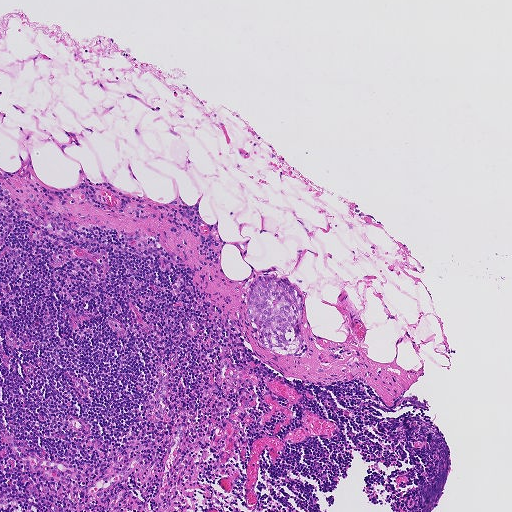
Lymph node section stained with H&E, from a whole-slide image of a breast-cancer sentinel node. Magnification about 5×, about 0.93 mm across the frame.
One metastatic tumour region; its boundary, reduced to 15 corners and listed clockwise: (269, 274), (278, 278), (282, 276), (286, 278), (300, 292), (303, 301), (299, 326), (304, 354), (301, 356), (286, 356), (263, 347), (245, 312), (249, 293), (245, 287), (246, 282).
Under 5% of this field is tumour.